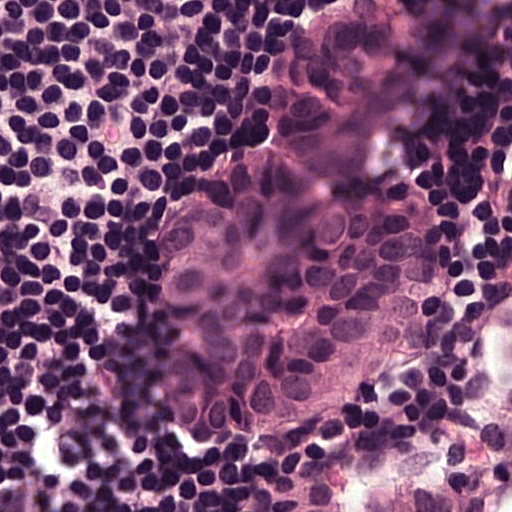
Lymph node section stained with H&E, from a whole-slide image of a breast-cancer sentinel node. Magnification about 40×, about 0.12 mm across the frame.
Metastatic tumour outline, simplified to 12 points and listed clockwise in crop pixels (x, y): (353, 0), (402, 0), (425, 132), (461, 205), (461, 305), (448, 337), (393, 427), (321, 454), (257, 454), (212, 373), (143, 346), (166, 168).
About 40% of the image area is annotated as tumour.